Question: 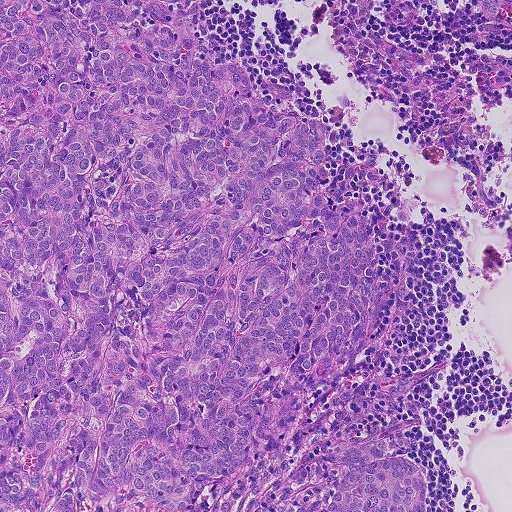
Lymph node section stained with H&E, from a whole-slide image of a breast-cancer sentinel node. Magnification about 10×, about 0.46 mm across the frame.
What fraction of the image area is metastatic tumour?

Choices:
 (A) about 5% or less
 (B) about 25% to 45%
 (C) about 50% or more
 (D) none: no tumour is outlined
 (E) about 10% to 20%

Answer: (C) about 50% or more
About 70% of the field is tumour.
The outlined metastatic tumour's edge, as a closed clockwise path of 22 points: (0, 0), (212, 0), (197, 30), (217, 63), (288, 88), (333, 125), (320, 190), (332, 206), (361, 194), (367, 214), (421, 230), (385, 361), (390, 379), (443, 361), (353, 431), (427, 420), (411, 430), (418, 448), (402, 452), (420, 460), (429, 511), (0, 511).